Question: 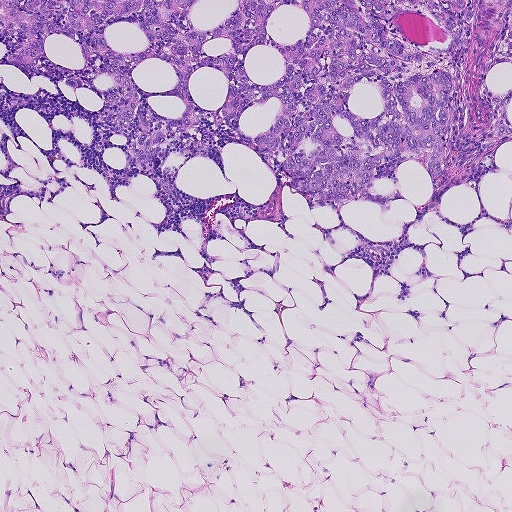
A 0.93-mm field of an H&E-stained sentinel lymph node from a breast-cancer patient (whole-slide image), shown at about 5×.
About how much of this crop is taken up by metastatic carcinoma?

Choices:
 (A) about 50% or more
 (B) about 25% to 45%
 (C) about 5% or less
 (D) none: no tumour is outlined
 (E) about 10% to 20%

Answer: (B) about 25% to 45%
About 30% of the field is tumour.
The outlined metastatic tumour's edge, as a closed clockwise path of 21 points: (0, 0), (511, 0), (511, 141), (486, 171), (481, 141), (492, 130), (456, 124), (442, 175), (394, 157), (337, 211), (310, 209), (284, 172), (204, 114), (166, 148), (166, 195), (130, 165), (121, 134), (97, 126), (94, 91), (30, 78), (8, 63).